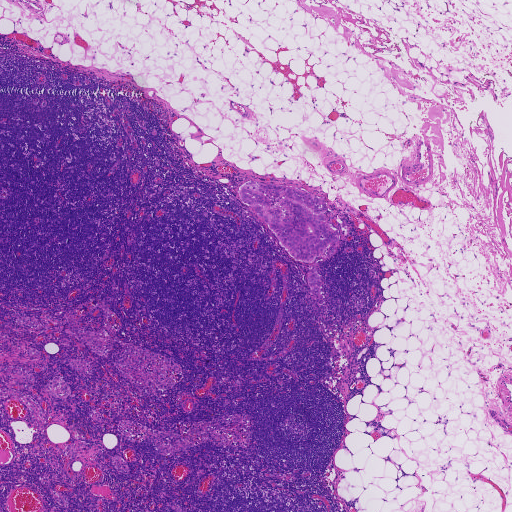
A 1.9-mm field of an H&E-stained sentinel lymph node from a breast-cancer patient (whole-slide image), shown at about 2.5×.
Outlines of two tumour regions, largest first (closed clockwise paths, crop pixels): region 1: (251, 180), (296, 188), (323, 198), (328, 207), (322, 222), (329, 222), (338, 234), (334, 254), (327, 258), (326, 250), (316, 256), (312, 262), (299, 262), (290, 256), (239, 195), (240, 186); region 2: (311, 269), (315, 269), (317, 271), (320, 276), (322, 282), (318, 291), (320, 294), (323, 295), (323, 298), (322, 299), (319, 299), (314, 297), (309, 286), (307, 278), (308, 274).
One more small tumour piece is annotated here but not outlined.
Under 5% of this field is tumour.